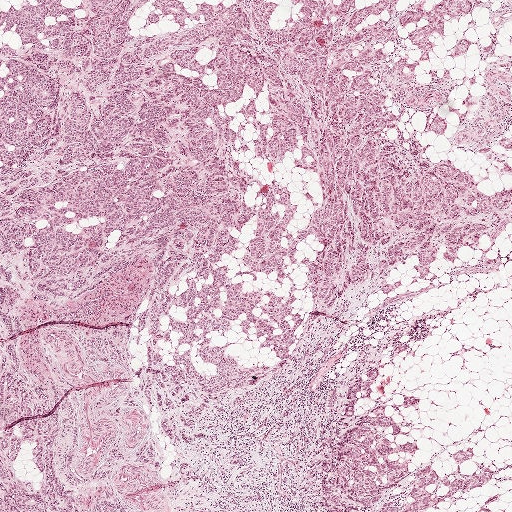
A 2.0-mm field of an H&E-stained sentinel lymph node from a breast-cancer patient (whole-slide image), shown at about 2.5×.